H&E-stained section of a sentinel lymph node (breast cancer), from a whole-slide image, viewed at about 40×: the field is about 0.12 mm across.
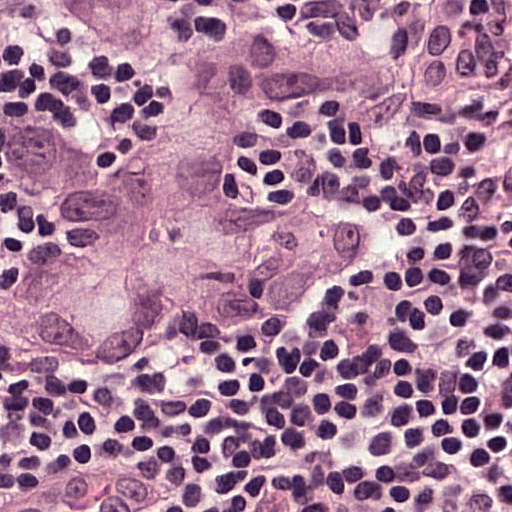
Question: Outline the metastatic carcinoma in this image, as closed paths of (x, y) pixel coordinates.
Answer: Metastatic tumour outline, simplified to 15 points and listed clockwise in crop pixels (x, y): (0, 0), (287, 8), (366, 29), (436, 77), (436, 87), (390, 108), (327, 90), (274, 103), (287, 171), (398, 187), (403, 245), (316, 319), (205, 350), (61, 356), (0, 332).
Tumour covers about 45% of the frame.